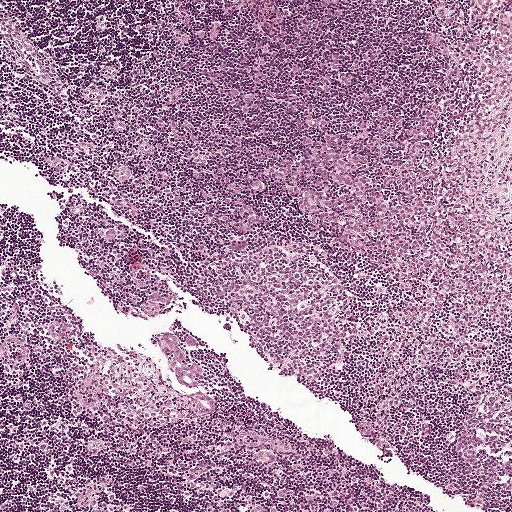
Lymph node section stained with H&E, from a whole-slide image of a breast-cancer sentinel node. Magnification about 5×, about 1 mm across the frame.
The outlined metastatic tumour's edge, as a closed clockwise path of 20 points: (482, 0), (511, 0), (511, 93), (467, 179), (476, 202), (511, 219), (511, 291), (491, 303), (468, 299), (446, 279), (374, 268), (318, 227), (299, 223), (283, 205), (272, 168), (292, 142), (387, 108), (420, 114), (437, 107), (473, 57).
The annotated tumour makes up about 15% of the crop.